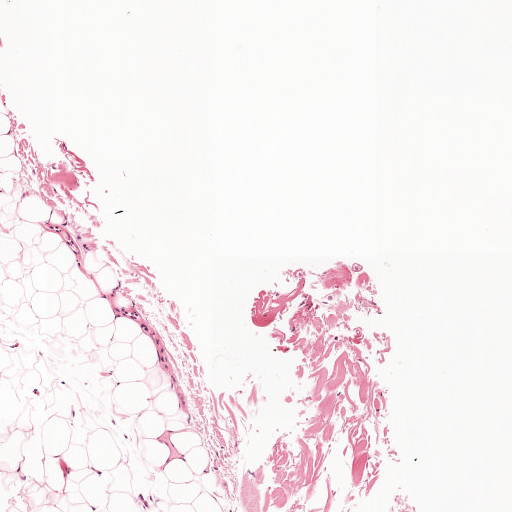
H&E-stained section of a sentinel lymph node (breast cancer), from a whole-slide image, viewed at about 5×: the field is about 1 mm across.
Question: Show where the tumour is in this image.
Answer: The outlined metastatic tumour's edge, as a closed clockwise path of 10 points: (327, 294), (330, 294), (339, 294), (339, 296), (338, 301), (334, 301), (328, 301), (325, 300), (319, 300), (321, 297).
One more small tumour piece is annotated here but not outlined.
Under 5% of the image area is annotated as tumour.